Question: 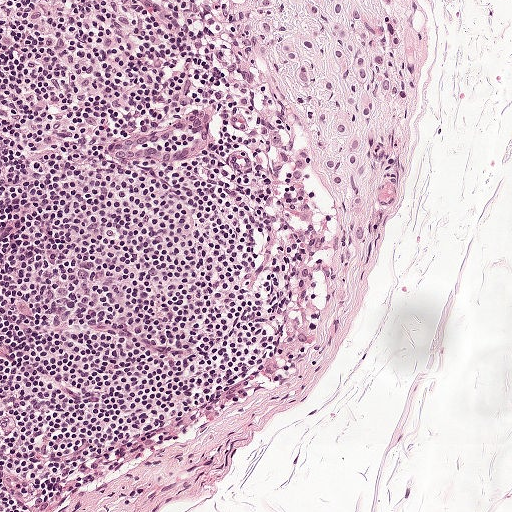
At roughly what magnification is this field shown?

Choices:
 (A) about 40×
 (B) about 5×
 (C) about 20×
 (D) about 10×
 (E) about 2.5×

Answer: (D) about 10×
This is a crop of a whole-slide image: an H&E-stained breast-cancer sentinel lymph node section at roughly 10× magnification (the crop spans about 0.5 mm).
The outlined metastatic tumour's edge, as a closed clockwise path of 19 points: (252, 0), (391, 0), (400, 32), (412, 50), (415, 78), (401, 108), (371, 106), (368, 114), (376, 159), (359, 244), (350, 253), (320, 181), (295, 186), (286, 180), (287, 160), (312, 145), (312, 114), (288, 68), (256, 36).
About 10% of this field is tumour.
Question: 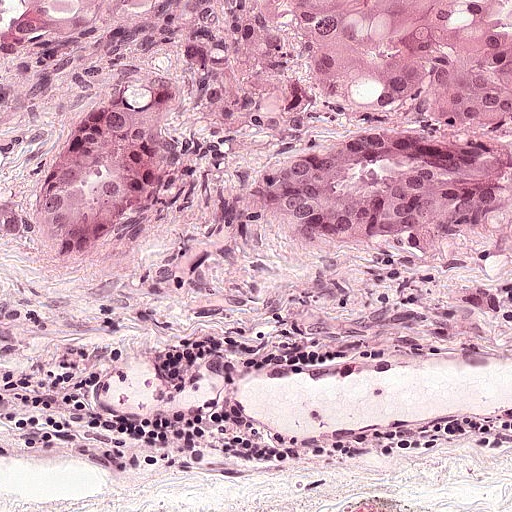
At roughly what magnification is this field shown?

Choices:
 (A) about 20×
 (B) about 5×
 (C) about 10×
 (D) about 2.5×
 (E) about 40×

Answer: (A) about 20×
A 0.25-mm field of an H&E-stained sentinel lymph node from a breast-cancer patient (whole-slide image), shown at about 20×.
Metastatic tumour is annotated in this field.
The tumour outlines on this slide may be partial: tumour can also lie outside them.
Tumour region outline (a closed clockwise path, crop pixels): (0, 0), (511, 0), (511, 201), (474, 229), (426, 247), (208, 230), (8, 234).
About 45% of the image area is annotated as tumour.
Question: 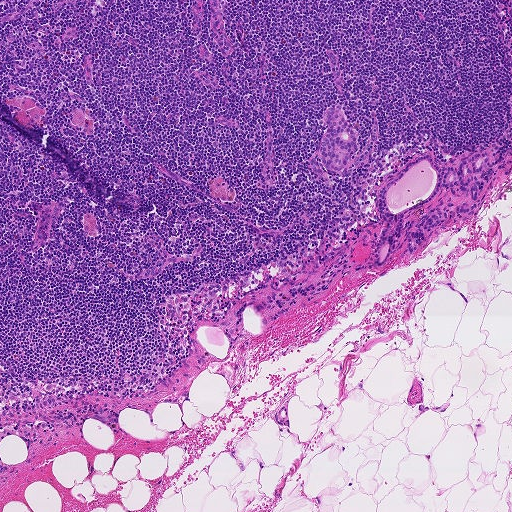
At roughly what magnification is this field shown?

Choices:
 (A) about 40×
 (B) about 2.5×
 (C) about 10×
 (D) about 5×
 (E) about 20×

Answer: (D) about 5×
Lymph node section stained with H&E, from a whole-slide image of a breast-cancer sentinel node. Magnification about 5×, about 0.93 mm across the frame.
Four metastatic tumour regions, each outlined as a closed clockwise path in crop pixels (x, y), largest first: region 1: (488, 152), (486, 165), (473, 174), (481, 181), (478, 198), (467, 199), (458, 186), (440, 189), (431, 201), (403, 217), (402, 229), (393, 238), (390, 255), (380, 266), (374, 258), (385, 222), (378, 213), (379, 191), (406, 163), (424, 154), (432, 154), (440, 168), (457, 169), (472, 155); region 2: (330, 108), (343, 111), (347, 124), (357, 132), (353, 163), (343, 171), (330, 171), (324, 166), (320, 158), (320, 141), (328, 126), (322, 117), (323, 112); region 3: (437, 207), (447, 214), (446, 223), (431, 232), (423, 231), (425, 239), (423, 243), (419, 245), (415, 252), (411, 253), (405, 243), (402, 242), (404, 235), (416, 230), (415, 226), (419, 219), (433, 208); region 4: (476, 203), (476, 205), (476, 208), (465, 214), (456, 213), (456, 205), (460, 206), (461, 208), (465, 209).
Tumour covers about 5% of the frame.
Question: 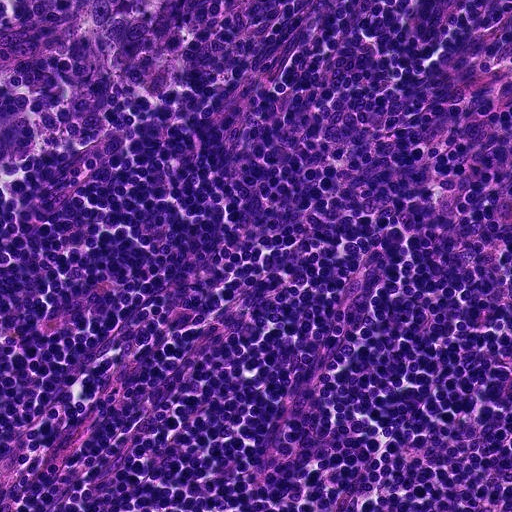
At roughly what magnification is this field shown?

Choices:
 (A) about 2.5×
 (B) about 40×
 (C) about 5×
 (D) about 10×
 (E) about 20×

Answer: (E) about 20×
H&E-stained section of a sentinel lymph node (breast cancer), from a whole-slide image, viewed at about 20×: the field is about 0.23 mm across.
Outlines of two tumour regions, largest first (closed clockwise paths, crop pixels): region 1: (48, 0), (236, 0), (222, 16), (192, 27), (128, 42), (95, 36), (72, 14); region 2: (0, 88), (6, 89), (34, 106), (35, 137), (0, 157).
About 5% of the image area is annotated as tumour.